H&E-stained section of a sentinel lymph node (breast cancer), from a whole-slide image, viewed at about 10×: the field is about 0.46 mm across.
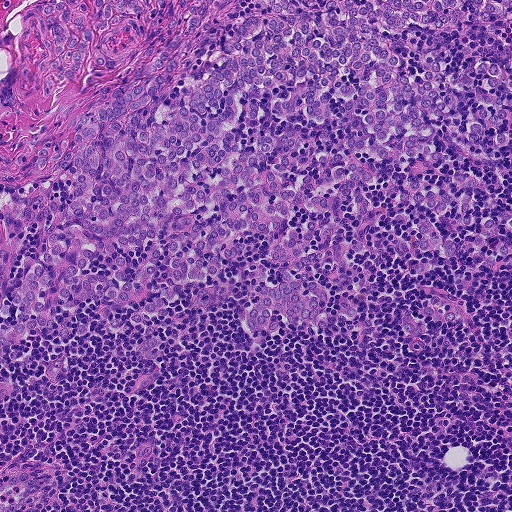
Metastatic tumour outline, simplified to 38 points and listed clockwise in crop pixels (x, y): (0, 0), (511, 0), (397, 48), (422, 74), (511, 53), (506, 158), (443, 126), (427, 182), (460, 169), (511, 209), (511, 267), (479, 264), (505, 236), (411, 208), (462, 243), (410, 274), (392, 246), (423, 232), (364, 192), (386, 207), (368, 250), (308, 279), (359, 318), (278, 314), (244, 346), (246, 273), (289, 264), (248, 233), (204, 288), (241, 299), (150, 316), (138, 392), (128, 303), (116, 331), (95, 300), (56, 305), (72, 337), (4, 355).
Tumour covers about 55% of the frame.